Question: 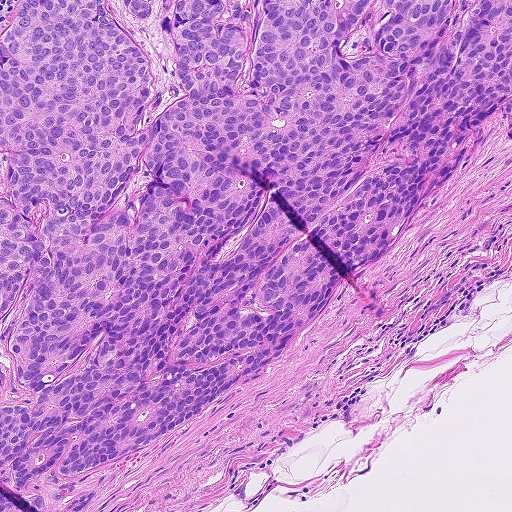
H&E-stained section of a sentinel lymph node (breast cancer), from a whole-slide image, viewed at about 10×: the field is about 0.46 mm across.
Roughly what share of this field is metastatic tumour?

Choices:
 (A) about 5% or less
 (B) none: no tumour is outlined
 (C) about 50% or more
 (D) about 25% to 45%
 (E) about 10% to 20%

Answer: (C) about 50% or more
About 70% of the field is tumour.
The outlined metastatic tumour's edge, as a closed clockwise path of 16 points: (0, 0), (511, 0), (511, 138), (503, 107), (484, 125), (486, 146), (389, 258), (352, 280), (315, 329), (252, 382), (143, 452), (63, 480), (58, 494), (100, 487), (94, 507), (0, 511).